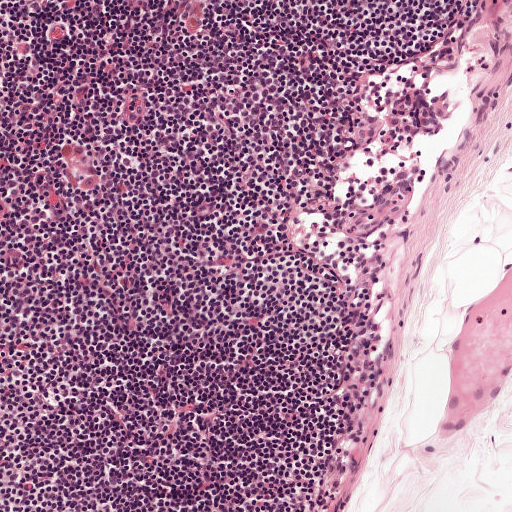
Lymph node section stained with H&E, from a whole-slide image of a breast-cancer sentinel node. Magnification about 10×, about 0.5 mm across the frame.